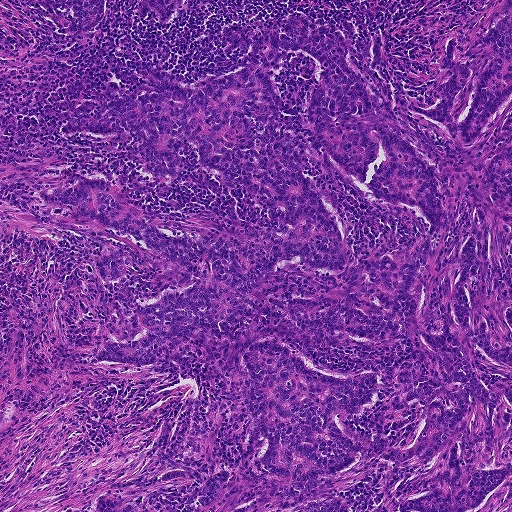
Lymph node section stained with H&E, from a whole-slide image of a breast-cancer sentinel node. Magnification about 5×, about 0.93 mm across the frame.
Three metastatic tumour regions, each outlined as a closed clockwise path in crop pixels (x, y), largest first: region 1: (511, 0), (511, 511), (84, 511), (110, 476), (151, 457), (164, 387), (90, 363), (101, 303), (80, 240), (17, 216), (38, 181), (77, 166), (150, 200), (118, 144), (52, 136), (62, 116), (126, 63), (192, 75), (231, 65), (222, 25), (242, 19), (305, 14), (387, 33), (410, 68); region 2: (42, 0), (105, 0), (102, 17), (92, 33), (83, 34), (66, 31), (59, 19); region 3: (141, 0), (184, 0), (176, 16), (169, 24), (158, 24), (150, 17), (140, 19), (134, 10).
Tumour covers about 75% of the frame.